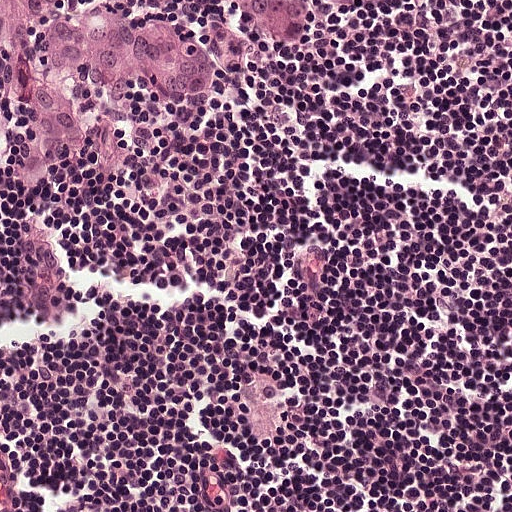
A 0.25-mm field of an H&E-stained sentinel lymph node from a breast-cancer patient (whole-slide image), shown at about 20×.
Question: Is there metastatic carcinoma in this field?
Answer: Yes.
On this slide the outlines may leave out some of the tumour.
Outlines of two tumour regions, largest first (closed clockwise paths, crop pixels): region 1: (0, 0), (180, 0), (178, 20), (218, 63), (216, 88), (223, 97), (194, 114), (164, 100), (128, 104), (140, 168), (128, 175), (104, 175), (51, 168), (0, 90); region 2: (361, 0), (344, 20), (330, 28), (272, 48), (247, 42), (217, 1).
The annotated tumour makes up about 10% of the crop.